Lymph node section stained with H&E, from a whole-slide image of a breast-cancer sentinel node. Magnification about 2.5×, about 1.9 mm across the frame.
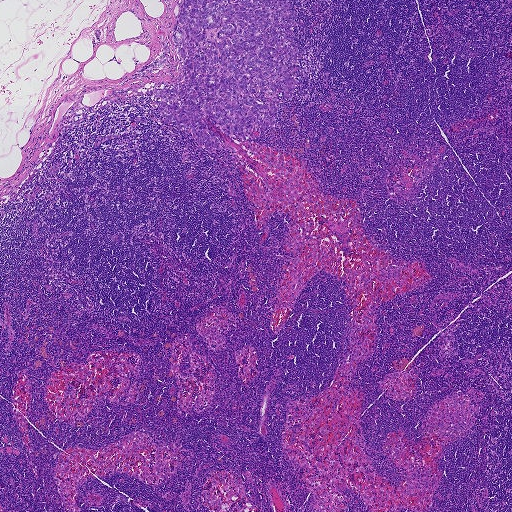
One metastatic tumour region; its boundary, reduced to 24 corners and listed clockwise: (291, 0), (296, 10), (289, 28), (301, 56), (287, 68), (301, 83), (292, 99), (281, 92), (270, 102), (279, 106), (276, 125), (240, 139), (201, 118), (232, 151), (203, 149), (189, 138), (192, 132), (164, 122), (152, 103), (157, 84), (182, 75), (181, 47), (171, 39), (181, 1).
Tumour covers about 5% of the frame.